A 2.0-mm field of an H&E-stained sentinel lymph node from a breast-cancer patient (whole-slide image), shown at about 2.5×.
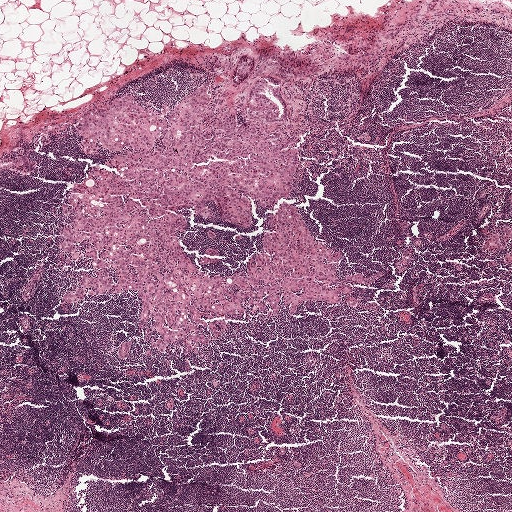
Metastatic tumour is annotated in this field.
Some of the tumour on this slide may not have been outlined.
Boundaries of six metastatic tumour regions, simplified and listed clockwise, largest first: region 1: (276, 76), (289, 113), (260, 123), (299, 149), (292, 185), (268, 208), (248, 195), (244, 226), (215, 200), (211, 216), (184, 208), (181, 247), (210, 276), (248, 269), (290, 201), (342, 250), (329, 285), (354, 292), (291, 314), (282, 297), (277, 316), (246, 299), (198, 354), (177, 341), (148, 355), (136, 290), (64, 302), (97, 268), (63, 261), (60, 205), (118, 172), (111, 149), (75, 144), (125, 94), (168, 114), (204, 83), (198, 127), (232, 111), (240, 126), (254, 82); region 2: (247, 58), (250, 58), (252, 60), (252, 70), (248, 76), (236, 84), (233, 79), (241, 62); region 3: (496, 231), (499, 232), (502, 240), (502, 249), (492, 249), (482, 252), (480, 251), (481, 245), (490, 237), (492, 234); region 4: (126, 341), (130, 343), (129, 353), (125, 358), (120, 358), (117, 353), (121, 343); region 5: (360, 273), (364, 275), (365, 276), (364, 282), (362, 283), (350, 281), (346, 279), (347, 276), (356, 275); region 6: (502, 224), (505, 226), (511, 225), (511, 240), (507, 239), (505, 233), (503, 232), (502, 228).
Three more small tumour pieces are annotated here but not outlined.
About 15% of the image area is annotated as tumour.